This is a crop of a whole-slide image: an H&E-stained breast-cancer sentinel lymph node section at roughly 20× magnification (the crop spans about 0.25 mm).
Question: 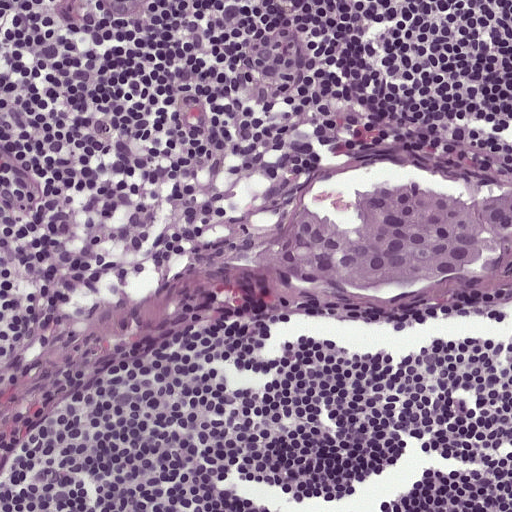
About how much of this crop is taken up by metastatic carcinoma?

Choices:
 (A) about 5% or less
 (B) none: no tumour is outlined
 (C) about 25% to 45%
 (D) about 10% to 20%
 (E) about 50% or more

Answer: (D) about 10% to 20%
About 10% of the field is tumour.
The outlined metastatic tumour's edge, as a closed clockwise path of 15 points: (412, 181), (474, 196), (511, 189), (511, 240), (501, 252), (487, 255), (479, 270), (366, 289), (320, 286), (252, 264), (273, 228), (310, 200), (350, 226), (353, 196), (363, 188).